Question: 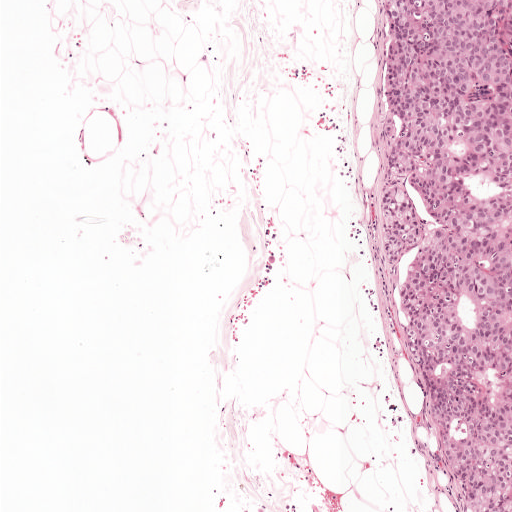
About what magnification does this crop show?

Choices:
 (A) about 2.5×
 (B) about 5×
 (C) about 20×
 (D) about 40×
 (E) about 10×

Answer: (B) about 5×
This is a crop of a whole-slide image: an H&E-stained breast-cancer sentinel lymph node section at roughly 5× magnification (the crop spans about 1 mm).
Tumour region outline (a closed clockwise path, crop pixels): (511, 0), (511, 511), (467, 511), (394, 320), (381, 225), (384, 7).
About 20% of the image area is annotated as tumour.